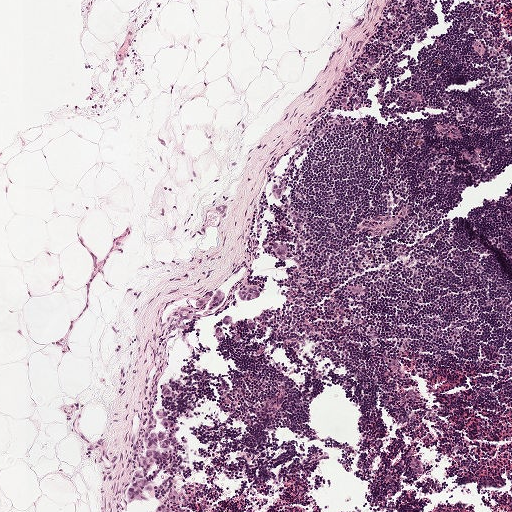
A 1-mm field of an H&E-stained sentinel lymph node from a breast-cancer patient (whole-slide image), shown at about 5×.
Boundaries of seven metastatic tumour regions, simplified and listed clockwise, largest first: region 1: (149, 409), (156, 420), (157, 428), (167, 438), (167, 447), (164, 448), (167, 456), (161, 462), (151, 465), (143, 489), (147, 495), (145, 500), (139, 502), (131, 502), (124, 498), (124, 489), (134, 461), (144, 448), (143, 435); region 2: (213, 289), (213, 295), (216, 290), (222, 289), (224, 295), (224, 301), (216, 308), (210, 310), (207, 310), (206, 307), (211, 298), (202, 307), (194, 307), (194, 303), (197, 298); region 3: (242, 285), (258, 285), (261, 289), (261, 296), (257, 300), (246, 301), (240, 300), (237, 296), (239, 287); region 4: (267, 239), (285, 243), (287, 245), (287, 253), (283, 257), (276, 257), (270, 252), (262, 248), (262, 240); region 5: (158, 408), (167, 413), (168, 418), (173, 422), (173, 430), (164, 430), (158, 425), (155, 413), (156, 409); region 6: (273, 182), (280, 185), (282, 190), (281, 201), (273, 200), (268, 196); region 7: (159, 505), (165, 505), (169, 508), (170, 508), (170, 511), (149, 511), (153, 508).
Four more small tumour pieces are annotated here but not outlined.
Tumour covers under 5% of the frame.